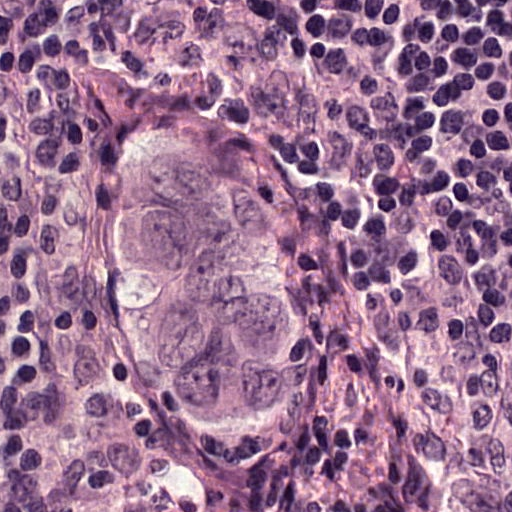
Lymph node section stained with H&E, from a whole-slide image of a breast-cancer sentinel node. Magnification about 40×, about 0.12 mm across the frame.
Question: Trace the edge of each tumour region in this crop, as (x, y) pixel points.
Answer: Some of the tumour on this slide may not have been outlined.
The outlined metastatic tumour's edge, as a closed clockwise path of 13 points: (148, 116), (191, 132), (264, 189), (279, 228), (288, 314), (287, 387), (262, 413), (150, 387), (122, 359), (105, 320), (83, 306), (83, 212), (116, 132).
The annotated tumour makes up about 20% of the crop.